Question: 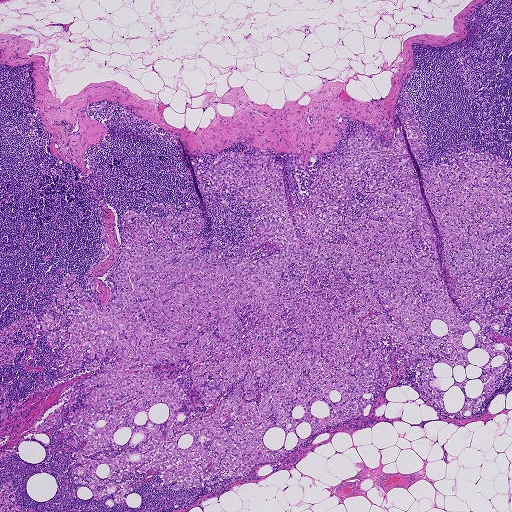
This is a crop of a whole-slide image: an H&E-stained breast-cancer sentinel lymph node section at roughly 2.5× magnification (the crop spans about 1.9 mm).
Estimate the proportion of this field that is metastatic tumour.

Choices:
 (A) about 5% or less
 (B) none: no tumour is outlined
 (C) about 10% to 20%
 (D) about 25% to 45%
 (E) about 50% or more

Answer: (D) about 25% to 45%
About 40% of the field is tumour.
The outlined metastatic tumour's edge, as a closed clockwise path of 39 points: (406, 90), (419, 167), (505, 158), (511, 315), (488, 337), (507, 362), (478, 411), (441, 409), (393, 357), (361, 414), (189, 488), (141, 466), (107, 480), (120, 484), (129, 481), (123, 502), (74, 481), (86, 440), (57, 429), (118, 357), (61, 371), (72, 334), (46, 337), (70, 318), (41, 322), (78, 312), (63, 276), (104, 308), (123, 215), (163, 205), (235, 257), (263, 235), (251, 202), (201, 194), (207, 164), (272, 154), (306, 216), (340, 144), (390, 145).